Question: 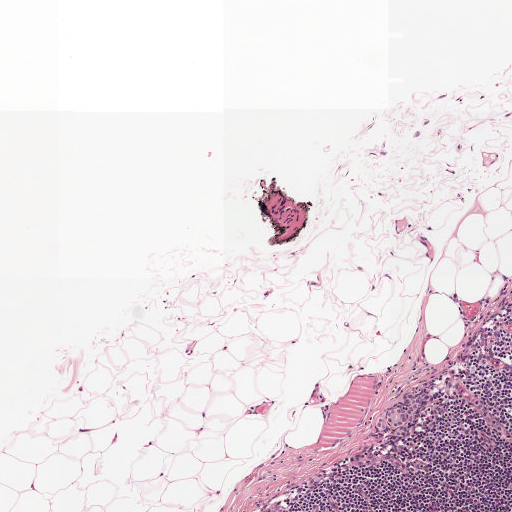
Lymph node section stained with H&E, from a whole-slide image of a breast-cancer sentinel node. Magnification about 5×, about 1 mm across the frame.
What fraction of the image area is metastatic tumour?

Choices:
 (A) about 5% or less
 (B) about 10% to 20%
 (C) none: no tumour is outlined
 (D) about 50% or more
 (E) about 25% to 45%

Answer: (A) about 5% or less
Under 5% of the field is tumour.
Metastatic tumour outline, simplified to 13 points and listed clockwise in crop pixels (x, y): (421, 394), (421, 407), (412, 420), (407, 425), (409, 430), (406, 437), (396, 436), (392, 428), (381, 432), (375, 427), (376, 417), (384, 411), (406, 405).